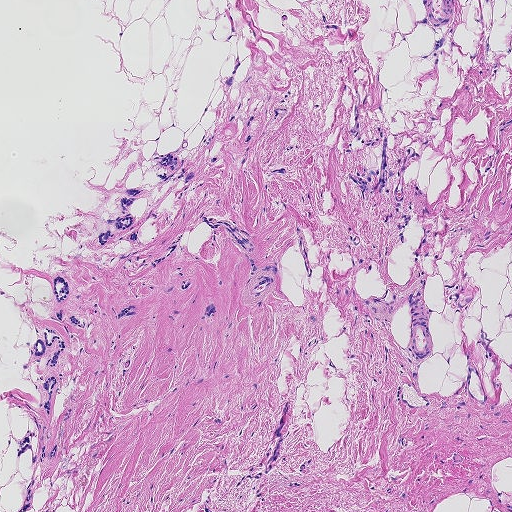
This is a crop of a whole-slide image: an H&E-stained breast-cancer sentinel lymph node section at roughly 5× magnification (the crop spans about 0.93 mm).
Boundaries of six metastatic tumour regions, simplified and listed clockwise, largest first: region 1: (56, 274), (68, 280), (72, 286), (69, 308), (72, 314), (87, 325), (85, 330), (69, 324), (62, 324), (59, 329), (67, 347), (58, 365), (58, 378), (46, 430), (47, 450), (58, 442), (58, 448), (42, 469), (32, 508), (27, 511), (16, 511), (29, 484), (31, 456), (30, 450), (16, 458), (14, 438), (23, 436), (42, 417), (40, 404), (43, 395), (41, 389), (44, 369), (42, 362), (36, 360), (32, 348), (40, 330), (50, 322), (49, 316), (54, 304), (50, 278); region 2: (170, 152), (187, 159), (197, 175), (188, 185), (169, 182), (138, 199), (132, 211), (140, 221), (138, 228), (140, 241), (135, 245), (117, 238), (108, 247), (101, 247), (97, 235), (107, 218), (122, 214), (119, 196), (122, 191), (156, 184), (154, 164), (151, 158); region 3: (254, 115), (254, 121), (251, 127), (252, 140), (249, 146), (247, 159), (240, 170), (241, 160), (246, 148), (242, 142), (246, 123), (249, 116); region 4: (130, 304), (134, 304), (137, 310), (135, 316), (122, 319), (114, 319), (117, 310); region 5: (234, 58), (237, 58), (241, 61), (233, 86), (227, 89), (224, 84), (226, 77), (230, 72); region 6: (210, 302), (216, 306), (215, 312), (210, 317), (204, 319), (198, 318), (203, 312), (205, 306).
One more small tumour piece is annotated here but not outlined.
About 5% of the image area is annotated as tumour.